Question: 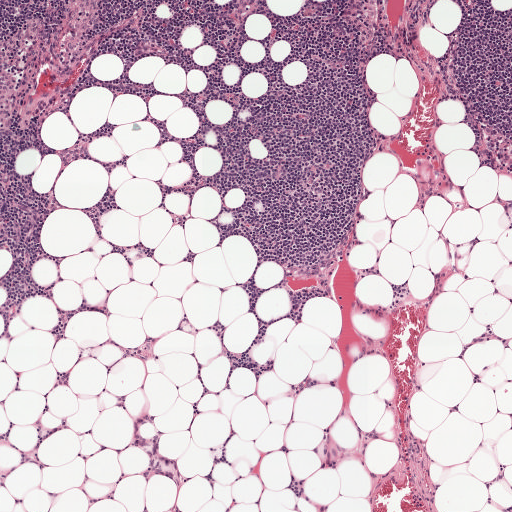
At roughly what magnification is this field shown?

Choices:
 (A) about 40×
 (B) about 5×
 (C) about 10×
 (D) about 2.5×
 (E) about 20×

Answer: (B) about 5×
This is a crop of a whole-slide image: an H&E-stained breast-cancer sentinel lymph node section at roughly 5× magnification (the crop spans about 1 mm).